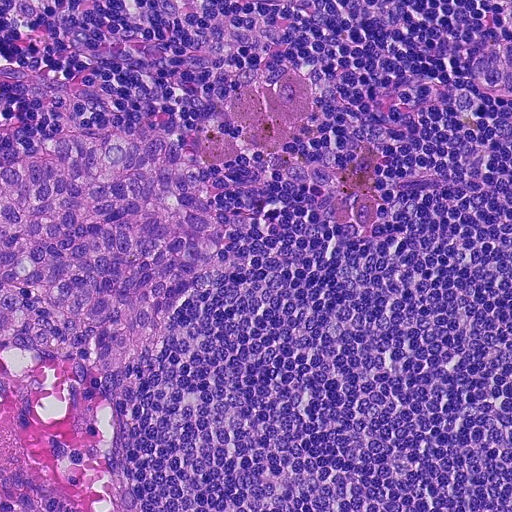
H&E-stained section of a sentinel lymph node (breast cancer), from a whole-slide image, viewed at about 20×: the field is about 0.23 mm across.
Question: Where is the metastatic tumour in this field? Give each region's outline as (x, y) pixel points.
Answer: Two metastatic tumour regions, each outlined as a closed clockwise path in crop pixels (x, y), largest first: region 1: (286, 76), (323, 82), (314, 118), (277, 152), (334, 166), (372, 136), (384, 154), (373, 240), (340, 238), (294, 185), (222, 166), (194, 184), (222, 210), (224, 246), (208, 282), (135, 366), (100, 381), (0, 346), (0, 165), (78, 130), (190, 134); region 2: (0, 70), (18, 76), (0, 76).
The annotated tumour makes up about 20% of the crop.